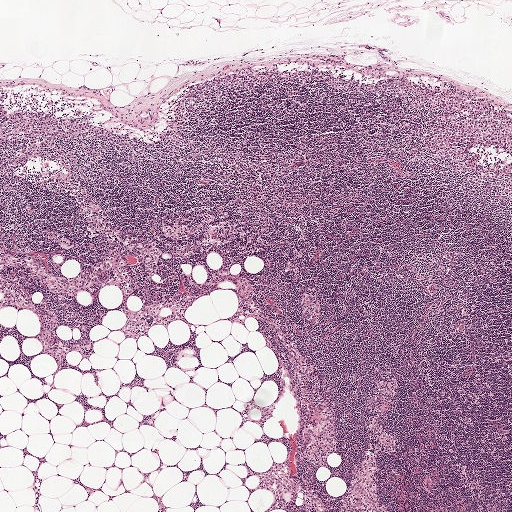
Lymph node section stained with H&E, from a whole-slide image of a breast-cancer sentinel node. Magnification about 2.5×, about 2.0 mm across the frame.
Outlines of two tumour regions, largest first (closed clockwise paths, crop pixels): region 1: (314, 60), (371, 78), (448, 86), (511, 113), (511, 196), (476, 190), (361, 147), (350, 135), (348, 121), (388, 116), (361, 99), (237, 93), (208, 101), (181, 121), (158, 117), (169, 89), (277, 61); region 2: (32, 110), (52, 113), (102, 130), (131, 134), (144, 141), (148, 149), (123, 149), (93, 140), (31, 140), (0, 135), (0, 117), (13, 111).
Tumour covers about 10% of the frame.